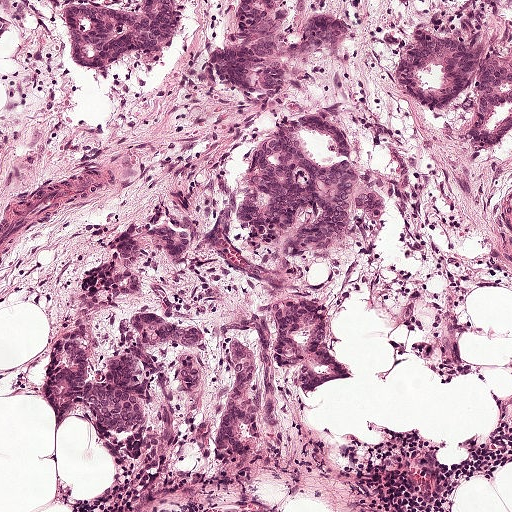
This is a crop of a whole-slide image: an H&E-stained breast-cancer sentinel lymph node section at roughly 10× magnification (the crop spans about 0.5 mm).
Question: Describe where the metastatic carcinoma lies in this crop.
Answer: Outlines of the eight largest metastatic tumour regions, each a closed clockwise path in crop pixels (x, y), largest first: region 1: (182, 210), (210, 232), (187, 260), (151, 260), (145, 282), (95, 320), (86, 342), (92, 376), (103, 366), (102, 344), (130, 320), (166, 316), (208, 340), (152, 356), (142, 386), (152, 430), (125, 441), (94, 414), (48, 417), (45, 382), (83, 277), (146, 222); region 2: (287, 121), (323, 126), (352, 139), (364, 159), (364, 209), (356, 232), (348, 246), (311, 271), (292, 269), (269, 253), (247, 250), (236, 225), (238, 178), (259, 134); region 3: (420, 25), (438, 30), (448, 41), (487, 58), (505, 59), (511, 54), (511, 145), (494, 151), (468, 150), (404, 101), (402, 85), (405, 80), (397, 68), (395, 52); region 4: (222, 0), (282, 0), (285, 10), (332, 14), (344, 28), (344, 36), (338, 48), (311, 65), (281, 93), (258, 106), (248, 106), (202, 75), (198, 67), (198, 55), (216, 32); region 5: (58, 0), (113, 3), (121, 11), (130, 10), (134, 0), (174, 0), (178, 22), (178, 39), (159, 53), (129, 55), (102, 67), (73, 66), (61, 41); region 6: (325, 298), (333, 322), (339, 360), (348, 372), (356, 376), (353, 380), (336, 382), (316, 392), (294, 392), (291, 374), (276, 372), (273, 312), (292, 305); region 7: (238, 317), (247, 317), (253, 320), (275, 373), (275, 394), (270, 422), (249, 446), (237, 453), (221, 446), (232, 406), (239, 368), (234, 344); region 8: (194, 360), (210, 374), (210, 384), (207, 394), (188, 399), (179, 396), (176, 387), (176, 376), (180, 365).
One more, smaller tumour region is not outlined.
Tumour covers about 25% of the frame.